Question: 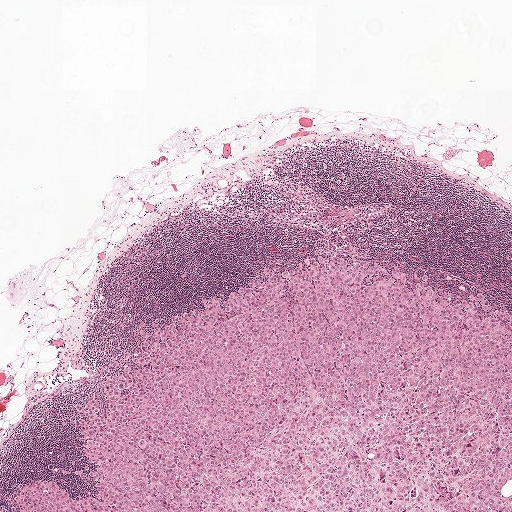
Lymph node section stained with H&E, from a whole-slide image of a breast-cancer sentinel node. Magnification about 2.5×, about 2.0 mm across the frame.
What fraction of the image area is metastatic tumour?

Choices:
 (A) about 25% to 45%
 (B) none: no tumour is outlined
 (C) about 50% or more
 (D) about 10% to 20%
 (E) about 5% or less

Answer: (A) about 25% to 45%
About 35% of the field is tumour.
Tumour region outline (a closed clockwise path, crop pixels): (330, 247), (511, 310), (511, 511), (5, 511), (29, 476), (86, 483), (76, 416), (134, 340).